This is a crop of a whole-slide image: an H&E-stained breast-cancer sentinel lymph node section at roughly 5× magnification (the crop spans about 0.93 mm).
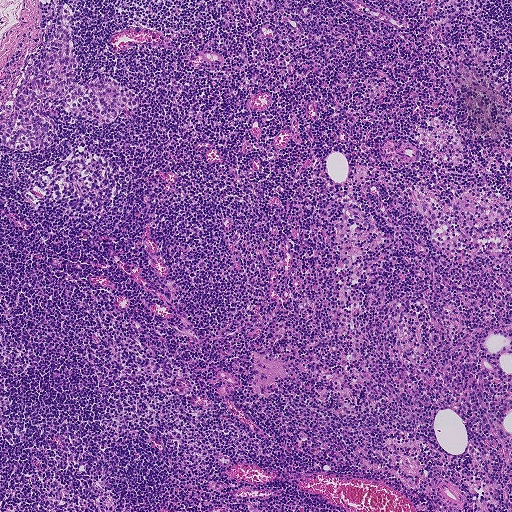
Metastatic tumour outline, simplified to 23 points and listed clockwise in crop pixels (x, y): (65, 3), (73, 13), (74, 80), (81, 86), (109, 76), (136, 90), (139, 103), (102, 126), (79, 115), (75, 123), (67, 123), (61, 110), (44, 151), (8, 149), (0, 139), (0, 120), (13, 109), (21, 70), (32, 60), (44, 68), (45, 47), (57, 52), (51, 43).
About 5% of this field is tumour.